This is a crop of a whole-slide image: an H&E-stained breast-cancer sentinel lymph node section at roughly 20× magnification (the crop spans about 0.25 mm).
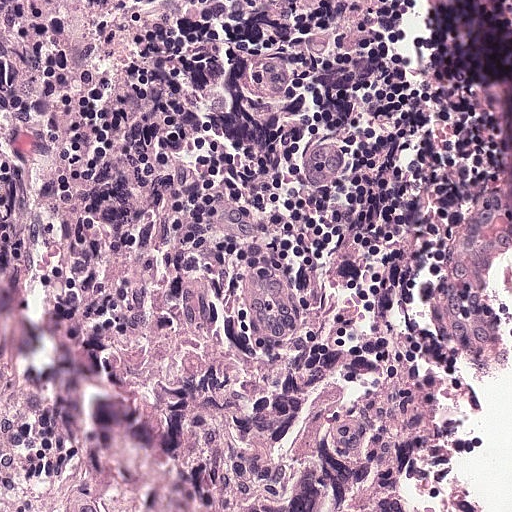
One metastatic tumour region; its boundary, reduced to 6 corners and listed clockwise: (0, 44), (114, 85), (162, 154), (275, 381), (299, 511), (0, 511).
About 40% of this field is tumour.